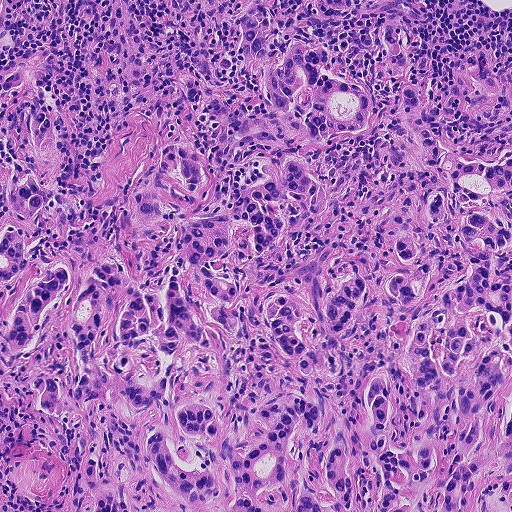
Lymph node section stained with H&E, from a whole-slide image of a breast-cancer sentinel node. Magnification about 10×, about 0.46 mm across the frame.
Tumour region outline (a closed clockwise path, crop pixels): (250, 0), (379, 101), (424, 85), (440, 136), (508, 144), (511, 511), (145, 511), (130, 426), (34, 411), (38, 358), (5, 358), (30, 275), (0, 289), (0, 228), (38, 99), (54, 178), (114, 244), (174, 142), (225, 188), (264, 161), (172, 88), (214, 50), (271, 113).
About 70% of the image area is annotated as tumour.